Question: 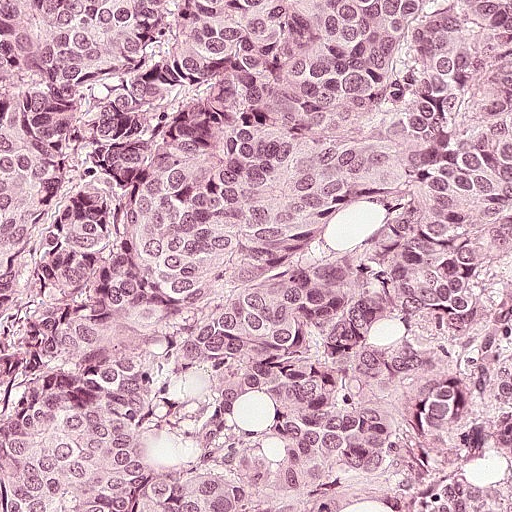
Which magnification is this H&E lymph node field most likely shown at?

Choices:
 (A) about 2.5×
 (B) about 5×
 (C) about 20×
 (D) about 10×
 (E) about 40×

Answer: (C) about 20×
A 0.25-mm field of an H&E-stained sentinel lymph node from a breast-cancer patient (whole-slide image), shown at about 20×.